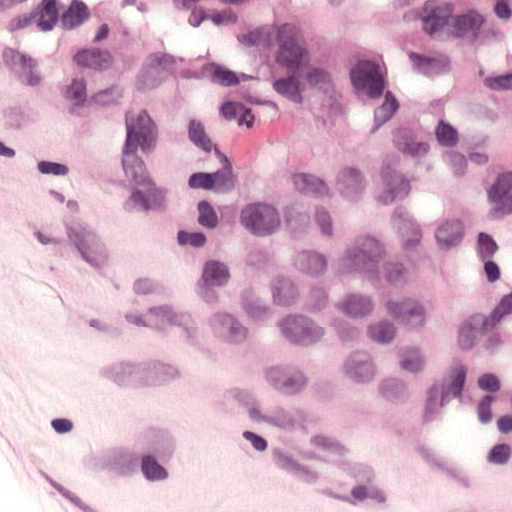
H&E-stained section of a sentinel lymph node (breast cancer), from a whole-slide image, viewed at about 40×: the field is about 0.12 mm across.
Tumour region outline (a closed clockwise path, crop pixels): (366, 139), (455, 169), (501, 260), (480, 371), (406, 445), (307, 467), (213, 418), (178, 319), (196, 213), (267, 144).
About 30% of the image area is annotated as tumour.